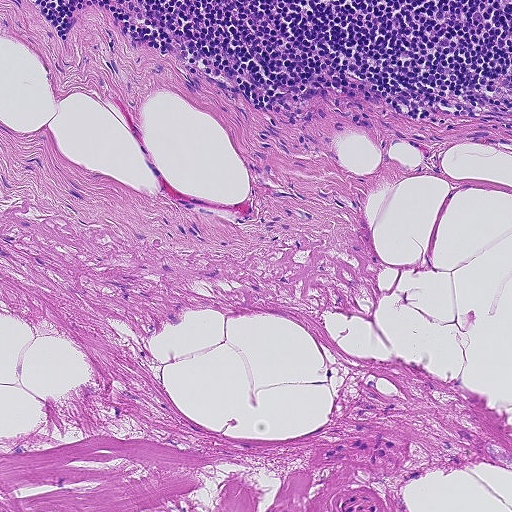
Lymph node section stained with H&E, from a whole-slide image of a breast-cancer sentinel node. Magnification about 10×, about 0.46 mm across the frame.
Question: Is any metastatic breast cancer visible in this crop?
Answer: No. No metastatic tumour is outlined in this field.